Image:
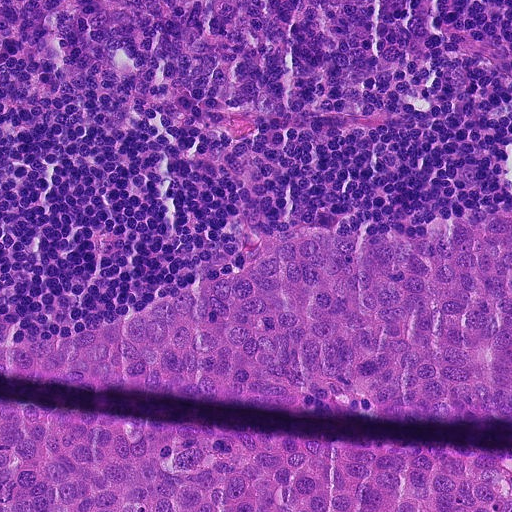
This is a crop of a whole-slide image: an H&E-stained breast-cancer sentinel lymph node section at roughly 20× magnification (the crop spans about 0.23 mm).
Question:
Show where the tumour is in this image.
Answer:
Outlines of two tumour regions, largest first (closed clockwise paths, crop pixels): region 1: (511, 214), (511, 407), (0, 371), (0, 350), (162, 302), (282, 237), (313, 227), (378, 238); region 2: (0, 405), (279, 447), (511, 465), (511, 511), (0, 511).
About 40% of this field is tumour.